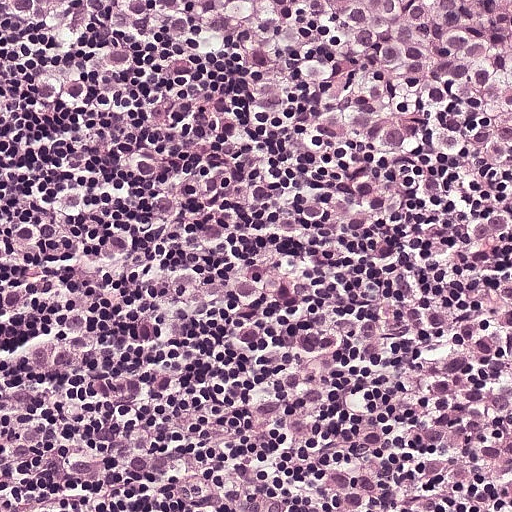
This is a crop of a whole-slide image: an H&E-stained breast-cancer sentinel lymph node section at roughly 20× magnification (the crop spans about 0.25 mm).
One metastatic tumour region; its boundary, reduced to 10 corners and listed clockwise: (0, 0), (511, 0), (511, 511), (58, 511), (0, 491), (0, 224), (141, 224), (136, 195), (102, 152), (2, 100).
About 95% of the image area is annotated as tumour.